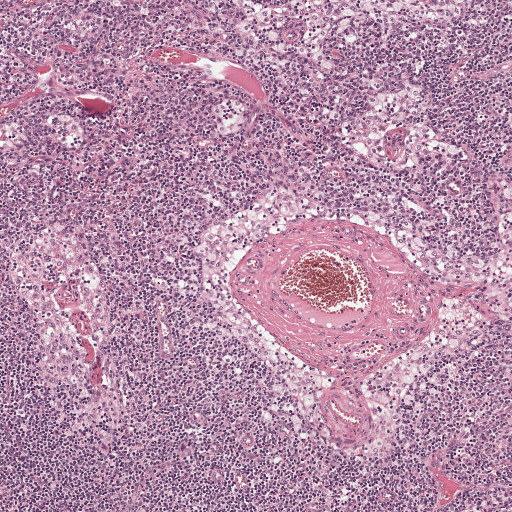
Lymph node section stained with H&E, from a whole-slide image of a breast-cancer sentinel node. Magnification about 5×, about 1 mm across the frame.